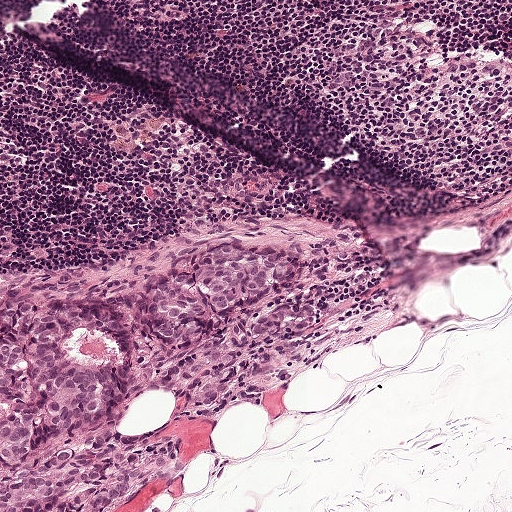
Lymph node section stained with H&E, from a whole-slide image of a breast-cancer sentinel node. Magnification about 10×, about 0.5 mm across the frame.
Tumour region outline (a closed clockwise path, crop pixels): (218, 240), (294, 255), (319, 327), (252, 352), (201, 420), (169, 414), (163, 392), (121, 403), (114, 430), (174, 446), (181, 468), (113, 511), (0, 511), (0, 309), (70, 298), (112, 306), (135, 388), (168, 372), (181, 352), (154, 331), (146, 311), (159, 264).
The annotated tumour makes up about 20% of the crop.